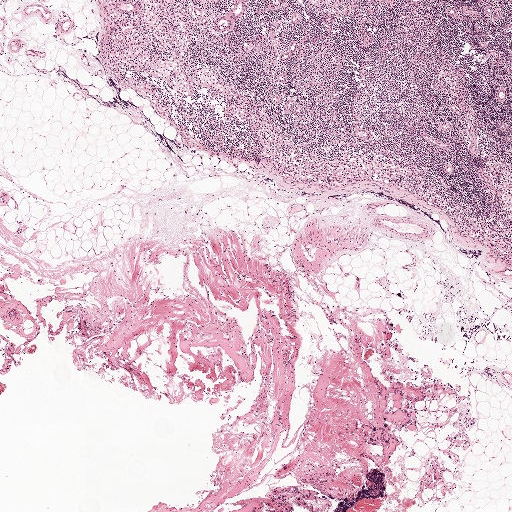
Lymph node section stained with H&E, from a whole-slide image of a breast-cancer sentinel node. Magnification about 2.5×, about 2.0 mm across the frame.